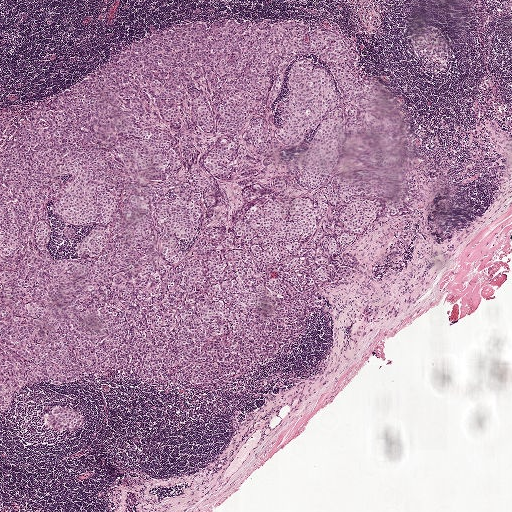
H&E-stained section of a sentinel lymph node (breast cancer), from a whole-slide image, viewed at about 2.5×: the field is about 2.0 mm across.
Question: Which parts of this field are metastatic tumour?
Answer: Boundaries of two metastatic tumour regions, simplified and listed clockwise, largest first: region 1: (331, 17), (399, 105), (414, 190), (351, 240), (358, 270), (321, 290), (290, 346), (213, 385), (121, 374), (31, 380), (0, 421), (0, 108), (171, 26); region 2: (57, 406), (68, 407), (80, 411), (82, 420), (79, 429), (54, 429), (47, 426), (44, 422), (46, 413).
Tumour covers about 45% of the frame.